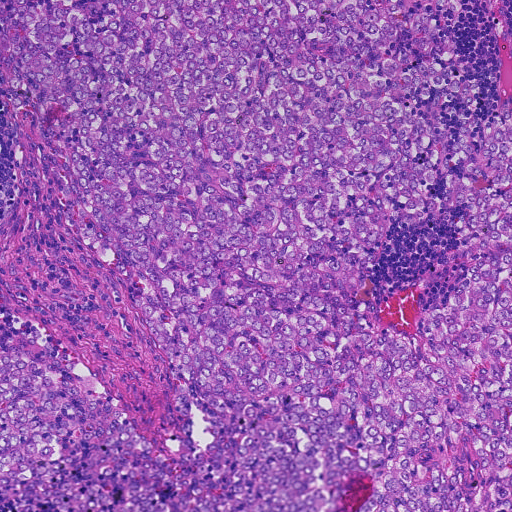
Lymph node section stained with H&E, from a whole-slide image of a breast-cancer sentinel node. Magnification about 10×, about 0.46 mm across the frame.
One metastatic tumour region; its boundary, reduced to 17 corners and listed clockwise: (511, 0), (511, 511), (68, 511), (0, 494), (0, 319), (58, 340), (167, 452), (198, 454), (215, 432), (151, 342), (126, 282), (71, 230), (59, 142), (44, 136), (28, 92), (1, 82), (4, 2).
About 90% of this field is tumour.